Image:
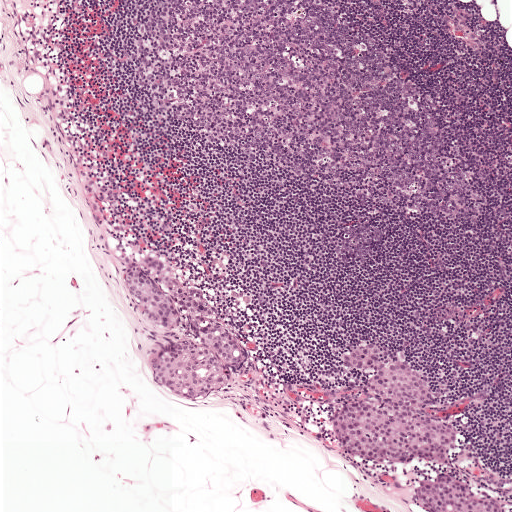
This is a crop of a whole-slide image: an H&E-stained breast-cancer sentinel lymph node section at roughly 5× magnification (the crop spans about 1 mm).
Question:
Trace the edge of each tumour region in this crop, as (x, y) pixel points.
Answer:
Three metastatic tumour regions, each outlined as a closed clockwise path in crop pixels (x, y), largest first: region 1: (363, 334), (389, 342), (427, 379), (453, 423), (456, 436), (449, 460), (426, 470), (361, 461), (340, 446), (332, 410), (342, 401), (365, 397), (369, 370), (344, 369), (338, 358), (341, 346), (350, 337); region 2: (140, 254), (152, 256), (196, 285), (215, 318), (237, 332), (247, 354), (244, 366), (232, 370), (222, 393), (197, 399), (161, 389), (150, 380), (146, 368), (150, 356), (185, 342), (200, 341), (172, 307), (175, 327), (154, 327), (133, 313), (123, 276), (128, 264); region 3: (450, 473), (487, 488), (508, 505), (511, 511), (423, 511), (413, 502), (412, 489), (422, 480).
About 10% of this field is tumour.